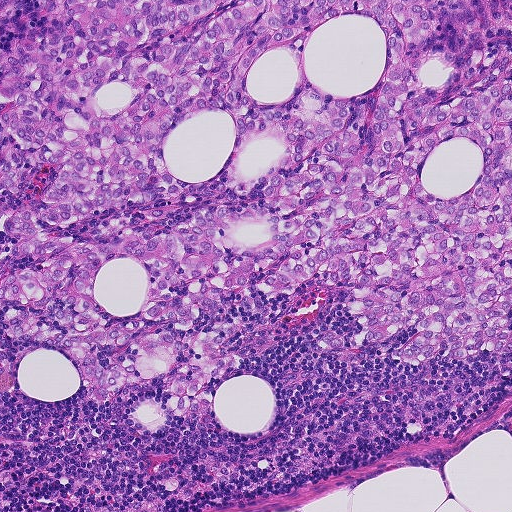
H&E-stained section of a sentinel lymph node (breast cancer), from a whole-slide image, viewed at about 10×: the field is about 0.46 mm across.
Question: Where is the metastatic tumour in this field? Give each region's outline as (x, y) pixel points.
Answer: Metastatic tumour outline, simplified to 19 points and listed clockwise in crop pixels (x, y): (40, 0), (511, 0), (511, 353), (276, 266), (141, 324), (191, 338), (225, 326), (202, 412), (176, 414), (182, 346), (105, 399), (15, 338), (68, 332), (35, 309), (0, 300), (48, 260), (0, 228), (54, 174), (0, 190).
The annotated tumour makes up about 65% of the crop.